Image:
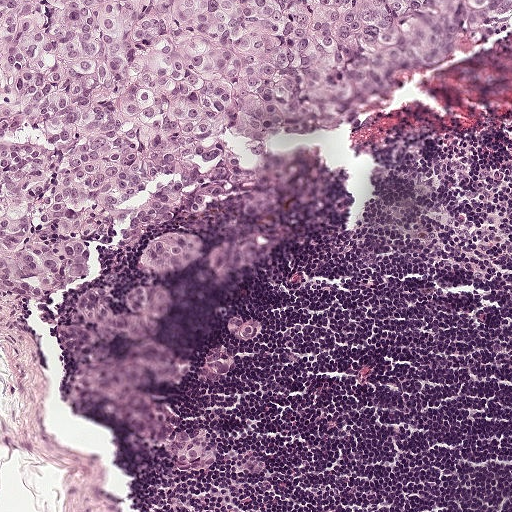
This is a crop of a whole-slide image: an H&E-stained breast-cancer sentinel lymph node section at roughly 10× magnification (the crop spans about 0.5 mm).
Question:
Trace the edge of each tumour region in this crop, as (x, y) pixel points.
Answer:
Outlines of two tumour regions, largest first (closed clockwise paths, crop pixels): region 1: (0, 0), (428, 0), (317, 89), (313, 127), (264, 143), (221, 135), (242, 169), (229, 196), (146, 228), (120, 205), (106, 240), (86, 244), (53, 302), (1, 289); region 2: (202, 432), (209, 432), (213, 438), (215, 461), (208, 468), (197, 469), (176, 461), (171, 436), (174, 433), (182, 433), (194, 436).
Tumour covers about 30% of the frame.